Image:
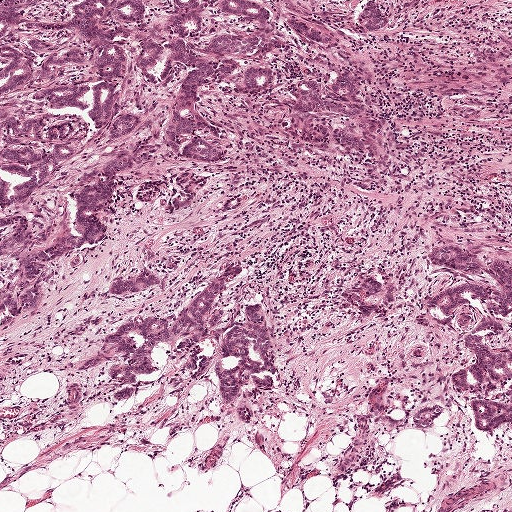
A 1-mm field of an H&E-stained sentinel lymph node from a breast-cancer patient (whole-slide image), shown at about 5×.
Question:
Describe where the metastatic carcinoma lies in this crop.
Answer:
Outlines of seven tumour regions, largest first (closed clockwise paths, crop pixels): region 1: (0, 0), (428, 0), (386, 65), (390, 180), (362, 181), (334, 156), (300, 157), (252, 177), (218, 221), (192, 234), (167, 234), (132, 203), (122, 242), (62, 272), (44, 312), (0, 343); region 2: (232, 264), (241, 266), (214, 302), (224, 311), (217, 327), (198, 328), (154, 344), (156, 376), (132, 377), (134, 398), (119, 403), (112, 399), (114, 384), (109, 375), (110, 370), (124, 365), (124, 360), (100, 341), (125, 319), (170, 314), (222, 269); region 3: (261, 298), (277, 367), (277, 383), (268, 386), (257, 379), (246, 384), (251, 400), (249, 419), (238, 418), (234, 406), (222, 398), (217, 380), (217, 360), (226, 364), (235, 358), (232, 352), (225, 349), (223, 340), (224, 332), (233, 320), (246, 313), (243, 301); region 4: (446, 241), (463, 242), (467, 252), (477, 259), (511, 267), (511, 312), (503, 316), (492, 313), (471, 300), (464, 292), (460, 295), (462, 307), (452, 317), (435, 315), (428, 310), (426, 306), (428, 298), (456, 285), (488, 283), (500, 286), (486, 275), (437, 268), (424, 258), (427, 247); region 5: (372, 275), (376, 279), (392, 284), (396, 294), (394, 305), (388, 308), (379, 306), (369, 298), (374, 306), (373, 316), (362, 319), (340, 299), (338, 293), (357, 283), (359, 279); region 6: (142, 268), (156, 273), (165, 278), (165, 283), (163, 286), (125, 296), (112, 295), (109, 292), (112, 281); region 7: (430, 402), (444, 406), (445, 409), (445, 414), (438, 420), (436, 429), (430, 431), (420, 430), (412, 425), (415, 413).
One more annotated tumour region covers under 5% of the frame and lies mostly in its bottom right.
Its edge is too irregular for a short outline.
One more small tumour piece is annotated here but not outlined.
About 40% of this field is tumour.